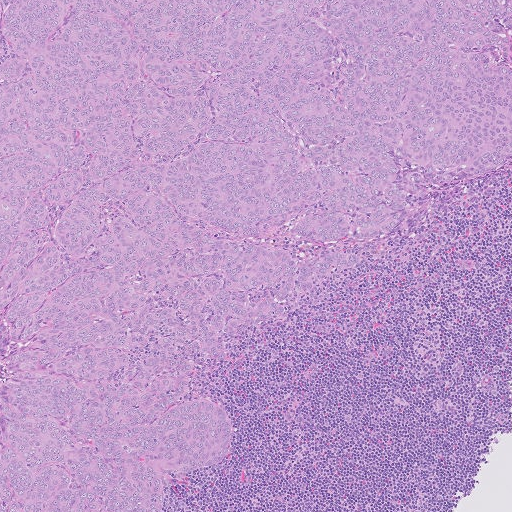
H&E-stained section of a sentinel lymph node (breast cancer), from a whole-slide image, viewed at about 5×: the field is about 1.0 mm across.
Question: Which parts of this field are metastatic tumour? Answer with the outline of each region, in pixels.
Answer: The outlined metastatic tumour's edge, as a closed clockwise path of 18 points: (0, 0), (511, 0), (511, 163), (412, 196), (382, 236), (297, 251), (359, 253), (359, 264), (283, 319), (230, 336), (226, 357), (198, 368), (192, 390), (230, 413), (237, 445), (172, 481), (162, 511), (0, 511).
About 70% of the image area is annotated as tumour.